Image:
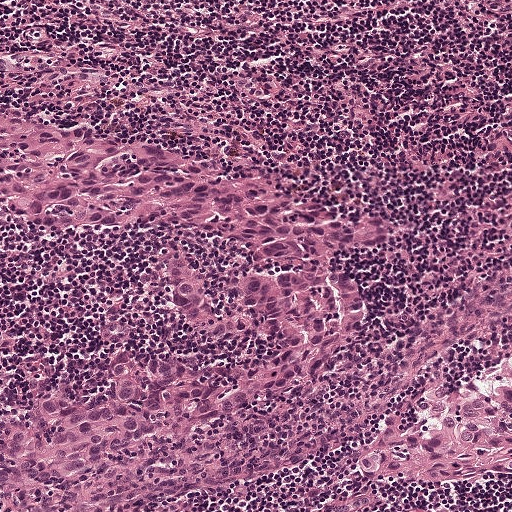
H&E-stained section of a sentinel lymph node (breast cancer), from a whole-slide image, viewed at about 10×: the field is about 0.5 mm across.
Question:
Does this lymph node field contain metastatic tumour?
Answer:
Yes.
Boundaries of two metastatic tumour regions, simplified and listed clockwise, largest first: region 1: (0, 96), (228, 159), (314, 202), (378, 218), (380, 238), (347, 239), (362, 332), (342, 364), (1, 507); region 2: (511, 346), (511, 475), (482, 473), (460, 481), (379, 483), (346, 473), (344, 448), (354, 429), (418, 382), (468, 368), (494, 368), (495, 358).
About 45% of the image area is annotated as tumour.